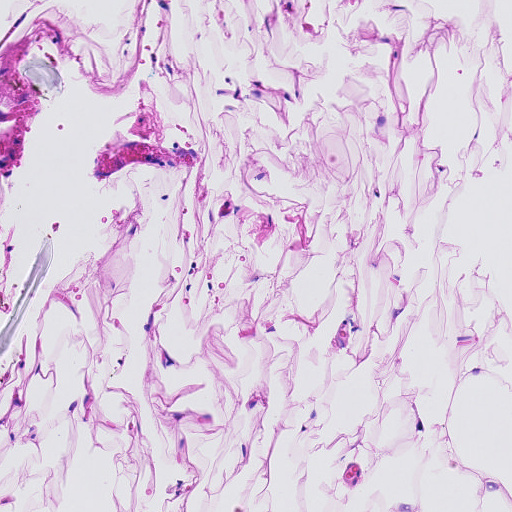
Lymph node section stained with H&E, from a whole-slide image of a breast-cancer sentinel node. Magnification about 10×, about 0.46 mm across the frame.